Image:
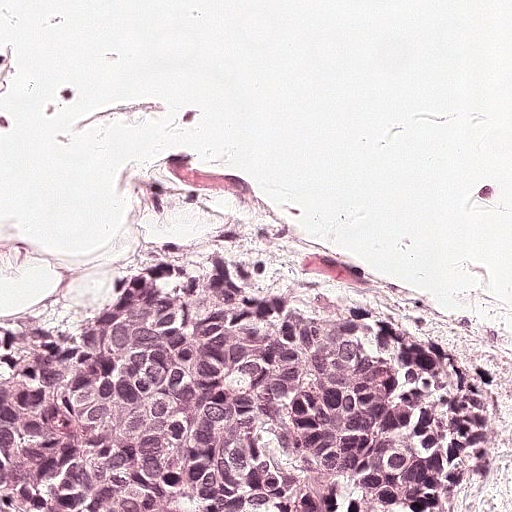
H&E-stained section of a sentinel lymph node (breast cancer), from a whole-slide image, viewed at about 20×: the field is about 0.25 mm across.
Question:
Is there metastatic carcinoma in this field?
Answer:
Yes.
Tumour region outline (a closed clockwise path, crop pixels): (158, 258), (304, 275), (387, 301), (448, 336), (486, 410), (489, 456), (470, 504), (0, 511), (0, 311), (92, 318), (116, 300), (136, 262).
About 40% of the image area is annotated as tumour.